Lymph node section stained with H&E, from a whole-slide image of a breast-cancer sentinel node. Magnification about 20×, about 0.25 mm across the frame.
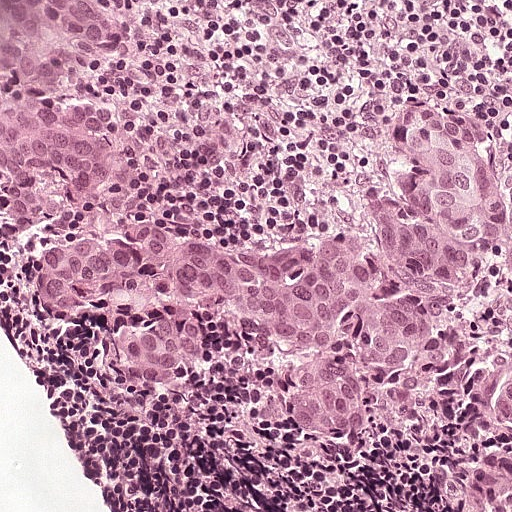
Metastatic tumour is annotated in this field.
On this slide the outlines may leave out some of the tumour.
Tumour region outline (a closed clockwise path, crop pixels): (0, 0), (100, 0), (123, 25), (118, 60), (84, 70), (152, 134), (134, 216), (154, 230), (336, 230), (357, 175), (425, 107), (473, 104), (511, 134), (511, 511), (430, 511), (352, 455), (309, 460), (250, 434), (212, 380), (120, 391), (84, 336), (16, 294), (0, 266).
The annotated tumour makes up about 55% of the crop.